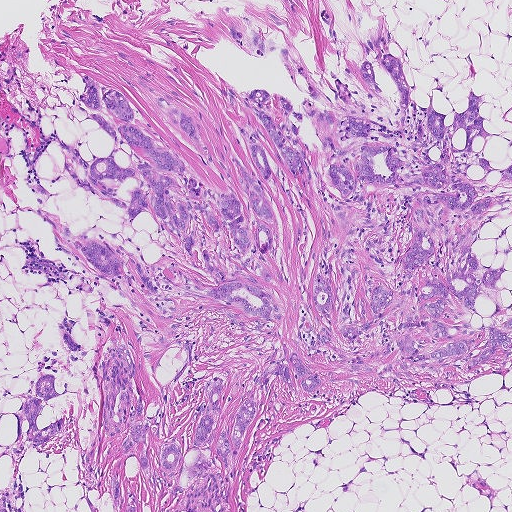
H&E-stained section of a sentinel lymph node (breast cancer), from a whole-slide image, viewed at about 5×: the field is about 0.93 mm across.
Question: Which parts of this field are metastatic tumour?
Answer: Outlines of six tumour regions, largest first (closed clockwise paths, crop pixels): region 1: (229, 25), (282, 46), (325, 97), (392, 126), (390, 75), (376, 64), (375, 94), (359, 72), (366, 38), (393, 32), (415, 103), (434, 94), (447, 125), (470, 86), (486, 93), (485, 157), (511, 164), (511, 185), (486, 183), (511, 202), (469, 244), (477, 273), (506, 263), (472, 320), (511, 304), (511, 361), (407, 369), (390, 323), (319, 344), (319, 195), (228, 85), (269, 92), (276, 123), (273, 93), (292, 102), (318, 175), (324, 151), (276, 51), (251, 55); region 2: (84, 73), (126, 96), (129, 124), (186, 167), (170, 174), (181, 189), (205, 201), (231, 193), (150, 95), (178, 106), (246, 209), (228, 149), (250, 174), (232, 122), (244, 118), (269, 163), (276, 288), (265, 286), (282, 318), (154, 297), (136, 277), (101, 273), (63, 222), (78, 240), (122, 245), (165, 292), (217, 287), (189, 265), (192, 259), (149, 213), (131, 226), (126, 207), (70, 181), (66, 147), (92, 161), (112, 148), (78, 95); region 3: (123, 336), (139, 350), (134, 382), (156, 433), (151, 442), (155, 465), (173, 440), (190, 446), (215, 373), (225, 377), (226, 388), (211, 450), (225, 418), (228, 440), (248, 387), (270, 361), (297, 354), (318, 375), (321, 381), (314, 392), (301, 388), (292, 368), (292, 382), (274, 376), (264, 388), (232, 466), (231, 511), (157, 511), (156, 484), (140, 467), (134, 444), (129, 454), (118, 453), (127, 429), (107, 437), (100, 429), (98, 358), (111, 340); region 4: (54, 374), (57, 391), (61, 392), (65, 381), (67, 385), (66, 394), (48, 400), (36, 420), (39, 429), (60, 418), (64, 420), (61, 430), (19, 458), (0, 457), (0, 443), (16, 439), (17, 420), (12, 414), (28, 392), (34, 393), (40, 376); region 5: (113, 468), (120, 476), (123, 487), (125, 504), (133, 486), (141, 511), (114, 511), (114, 501), (111, 478); region 6: (0, 493), (10, 503), (18, 507), (22, 511), (0, 511).
About 35% of the image area is annotated as tumour.